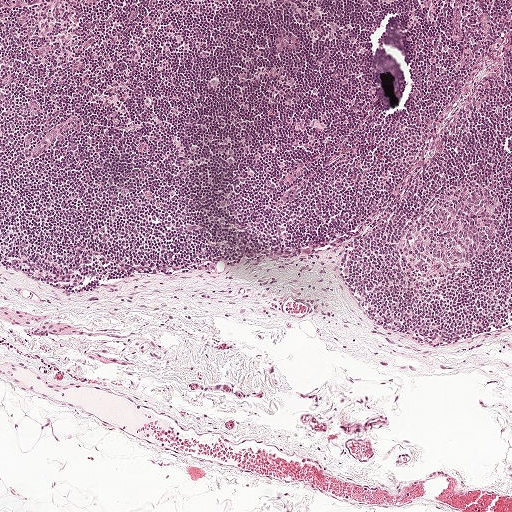
Lymph node section stained with H&E, from a whole-slide image of a breast-cancer sentinel node. Magnification about 5×, about 1 mm across the frame.